Question: 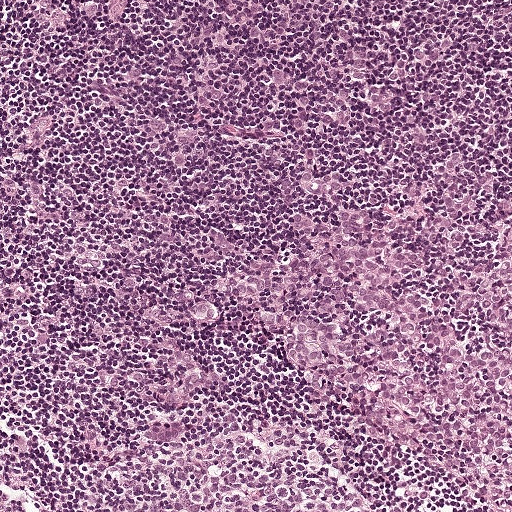
Lymph node section stained with H&E, from a whole-slide image of a breast-cancer sentinel node. Magnification about 10×, about 0.5 mm across the frame.
Estimate the proportion of this field that is metastatic tumour.

Choices:
 (A) about 5% or less
 (B) about 25% to 45%
 (C) about 50% or more
 (D) about 10% to 20%
 (E) none: no tumour is outlined

Answer: (B) about 25% to 45%
About 25% of the field is tumour.
One metastatic tumour region; its boundary, reduced to 11 corners and listed clockwise: (463, 156), (511, 168), (510, 495), (436, 478), (324, 396), (286, 387), (254, 350), (233, 277), (251, 245), (309, 200), (374, 195).